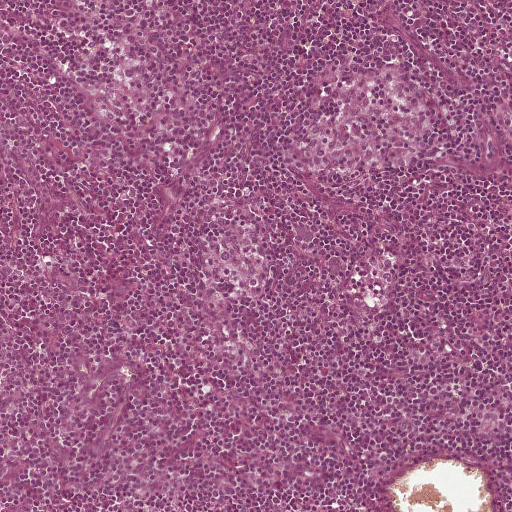
This is a crop of a whole-slide image: an H&E-stained breast-cancer sentinel lymph node section at roughly 10× magnification (the crop spans about 0.5 mm).